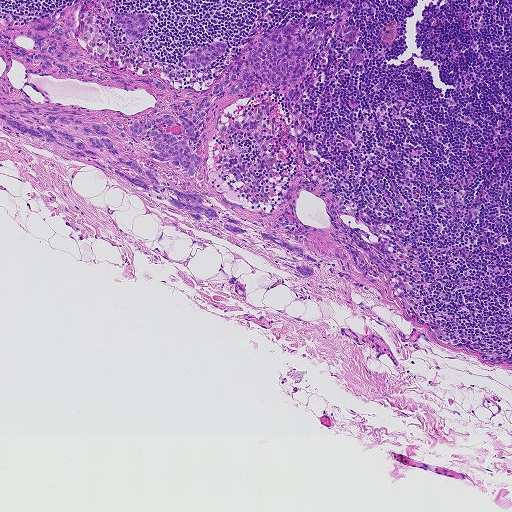
Lymph node section stained with H&E, from a whole-slide image of a breast-cancer sentinel node. Magnification about 5×, about 0.93 mm across the frame.
Boundaries of two metastatic tumour regions, simplified and listed clockwise, largest first: region 1: (126, 12), (148, 13), (150, 20), (150, 27), (143, 40), (129, 41), (114, 24), (114, 17), (118, 13); region 2: (217, 40), (224, 40), (228, 46), (220, 57), (197, 70), (184, 65), (180, 59), (185, 54).
One more annotated tumour region covers about 5% of the frame and lies mostly in its top left.
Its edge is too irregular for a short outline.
About 10% of the image area is annotated as tumour.